H&E-stained section of a sentinel lymph node (breast cancer), from a whole-slide image, viewed at about 20×: the field is about 0.25 mm across.
Image:
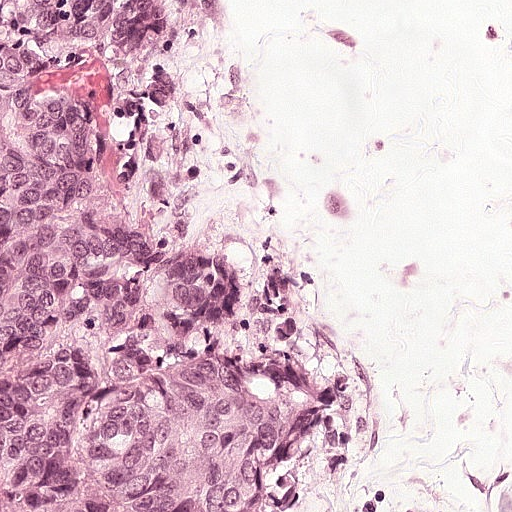
Question:
Is there metastatic carcinoma in this field?
Answer:
Yes.
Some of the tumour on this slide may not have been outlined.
Metastatic tumour outline, simplified to 8 points and listed clockwise in crop pixels (x, y): (0, 0), (248, 0), (301, 266), (365, 320), (450, 362), (511, 415), (511, 511), (0, 511).
About 70% of the image area is annotated as tumour.